Question: 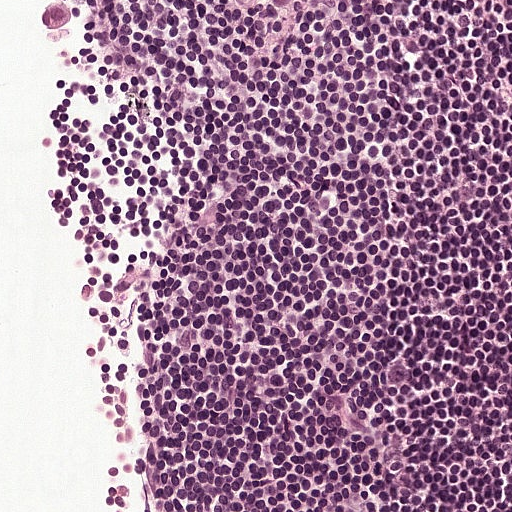
At roughly what magnification is this field shown?

Choices:
 (A) about 5×
 (B) about 20×
 (C) about 2.5×
 (D) about 40×
 (E) about 10×

Answer: (B) about 20×
H&E-stained section of a sentinel lymph node (breast cancer), from a whole-slide image, viewed at about 20×: the field is about 0.25 mm across.